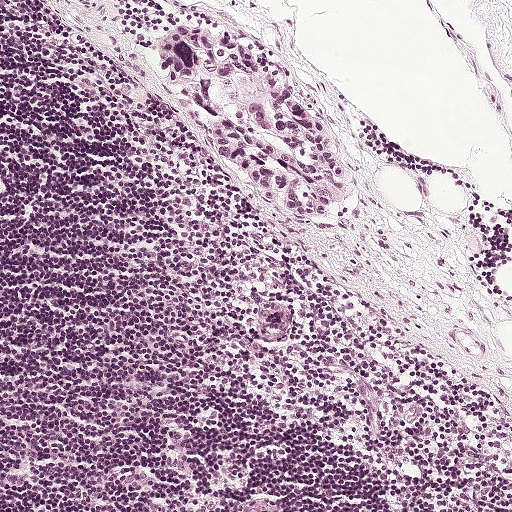
H&E-stained section of a sentinel lymph node (breast cancer), from a whole-slide image, viewed at about 10×: the field is about 0.5 mm across.
Question: Where is the metastatic tumour in this field?
Answer: The outlined metastatic tumour's edge, as a closed clockwise path of 17 points: (175, 24), (191, 24), (253, 48), (290, 82), (309, 110), (328, 122), (348, 184), (342, 217), (327, 226), (310, 226), (284, 216), (253, 190), (226, 162), (205, 118), (184, 103), (157, 53), (157, 42).
The annotated tumour makes up about 5% of the crop.